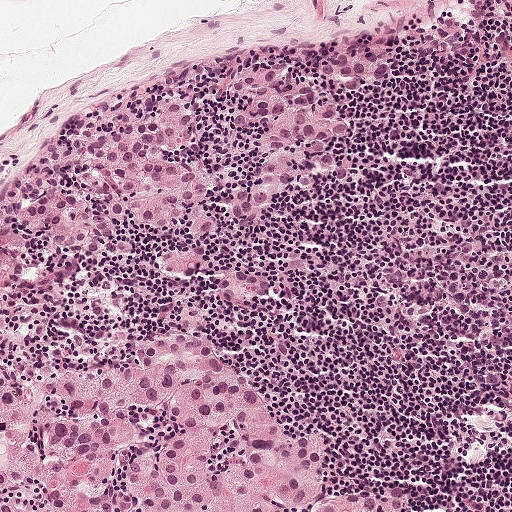
H&E-stained section of a sentinel lymph node (breast cancer), from a whole-slide image, viewed at about 10×: the field is about 0.5 mm across.
This field holds annotated metastatic tumour.
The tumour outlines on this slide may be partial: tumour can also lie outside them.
Boundaries of seven metastatic tumour regions, simplified and listed clockwise, largest first: region 1: (197, 305), (205, 320), (192, 329), (259, 391), (290, 437), (321, 431), (327, 485), (316, 502), (368, 489), (380, 496), (404, 485), (402, 511), (0, 511), (0, 358), (21, 380), (131, 362), (149, 333), (188, 329), (175, 319), (181, 307); region 2: (258, 64), (291, 71), (326, 90), (351, 123), (345, 140), (328, 141), (326, 150), (350, 162), (345, 181), (319, 171), (308, 189), (287, 188), (264, 221), (247, 231), (226, 213), (228, 200), (261, 162), (260, 127), (230, 128), (232, 116), (253, 94), (235, 98), (224, 86), (230, 76); region 3: (163, 100), (191, 100), (200, 120), (199, 138), (162, 156), (170, 163), (199, 159), (202, 169), (220, 179), (202, 207), (218, 227), (207, 236), (196, 236), (189, 230), (192, 208), (165, 231), (134, 221), (127, 209), (120, 221), (111, 218), (105, 211), (108, 200), (119, 200), (118, 173), (96, 163), (83, 145), (113, 128), (111, 116), (127, 108), (134, 117), (153, 117); region 4: (67, 187), (95, 197), (116, 232), (131, 244), (131, 255), (102, 252), (89, 255), (59, 248), (44, 232), (29, 246), (21, 278), (10, 292), (0, 296), (0, 225), (47, 189); region 5: (370, 48), (380, 52), (392, 63), (390, 81), (375, 83), (347, 91), (318, 73), (321, 61), (341, 53), (356, 53); region 6: (251, 264), (268, 274), (273, 296), (257, 307), (238, 310), (219, 300), (214, 285), (223, 270); region 7: (204, 244), (212, 259), (197, 278), (184, 278), (169, 277), (158, 267), (156, 254), (167, 251), (185, 251), (192, 246).
About 30% of the image area is annotated as tumour.